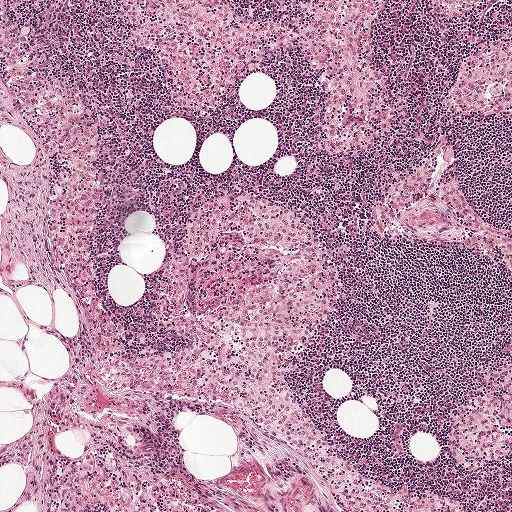
Lymph node section stained with H&E, from a whole-slide image of a breast-cancer sentinel node. Magnification about 5×, about 1 mm across the frame.
Question: Is any metastatic breast cancer visible in this crop?
Answer: No, this field holds no outlined metastasis.